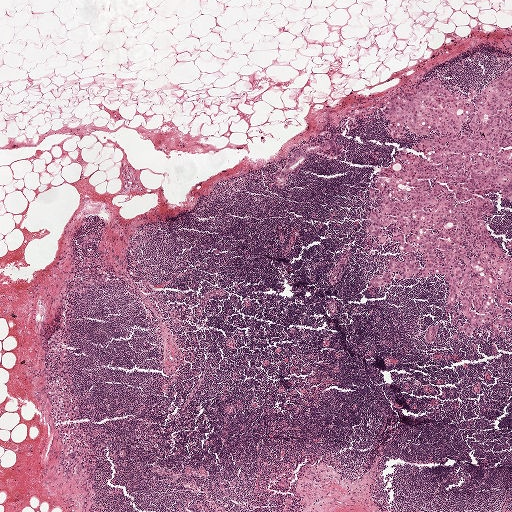
Lymph node section stained with H&E, from a whole-slide image of a breast-cancer sentinel node. Magnification about 2.5×, about 2.0 mm across the frame.
Metastatic tumour is annotated in this field.
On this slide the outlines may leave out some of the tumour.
Boundaries of three metastatic tumour regions, simplified and listed clockwise, largest first: region 1: (511, 67), (511, 146), (501, 148), (511, 148), (511, 199), (491, 193), (485, 218), (511, 257), (505, 338), (484, 325), (453, 338), (443, 274), (369, 285), (404, 252), (388, 238), (370, 245), (367, 189), (402, 155), (425, 156), (418, 133), (382, 128), (432, 78), (475, 98); region 2: (296, 157), (299, 158), (302, 163), (302, 167), (298, 173), (293, 175), (290, 173), (287, 186), (276, 187), (273, 182), (273, 175), (288, 160); region 3: (433, 325), (437, 327), (436, 337), (432, 342), (427, 342), (424, 337), (428, 327).
The annotated tumour makes up about 10% of the crop.